Image:
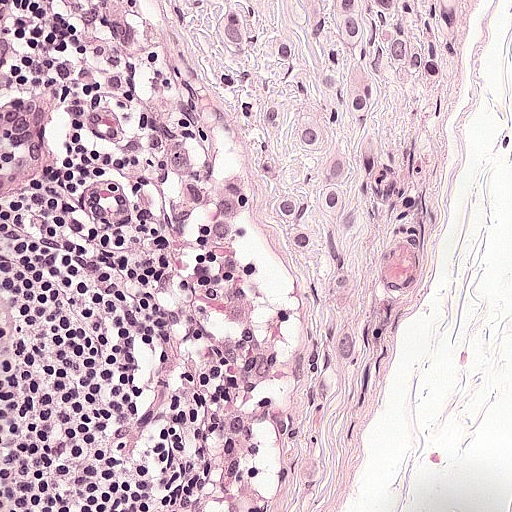
This is a crop of a whole-slide image: an H&E-stained breast-cancer sentinel lymph node section at roughly 20× magnification (the crop spans about 0.25 mm).
Question:
Is any metastatic breast cancer visible in this crop?
Answer:
Yes.
The outlined metastatic tumour's edge, as a closed clockwise path of 18 points: (188, 0), (457, 0), (452, 54), (428, 94), (368, 92), (364, 133), (378, 161), (378, 197), (346, 368), (327, 385), (266, 241), (250, 236), (218, 250), (199, 240), (200, 198), (252, 169), (254, 136), (247, 98).
About 20% of this field is tumour.